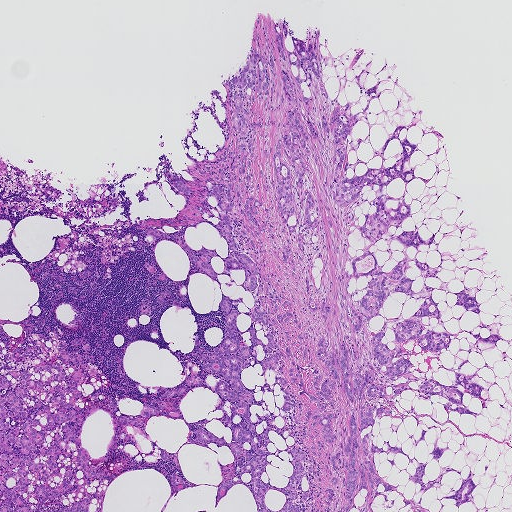
Lymph node section stained with H&E, from a whole-slide image of a breast-cancer sentinel node. Magnification about 2.5×, about 1.9 mm across the frame.
One annotated tumour region covers about 40% of the frame and lies across most of its width and height.
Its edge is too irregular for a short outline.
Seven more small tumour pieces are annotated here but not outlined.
About 40% of the image area is annotated as tumour.